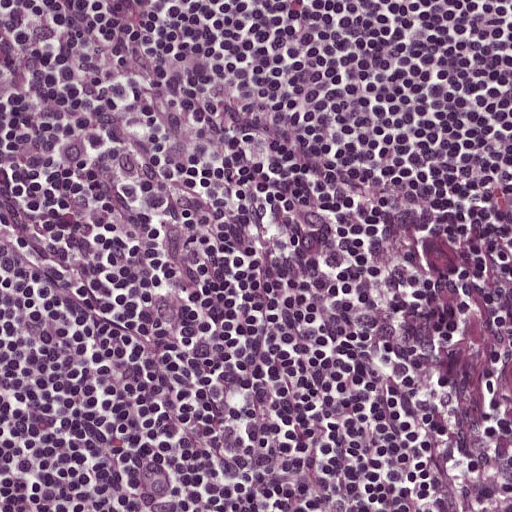
Lymph node section stained with H&E, from a whole-slide image of a breast-cancer sentinel node. Magnification about 20×, about 0.25 mm across the frame.